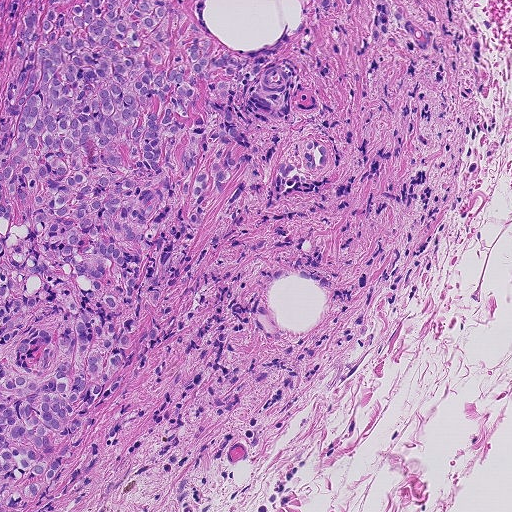
H&E-stained section of a sentinel lymph node (breast cancer), from a whole-slide image, viewed at about 10×: the field is about 0.46 mm across.
Boundaries of two metastatic tumour regions, simplified and listed clockwise, largest first: region 1: (0, 0), (204, 0), (208, 34), (281, 60), (284, 115), (249, 98), (238, 103), (258, 151), (210, 207), (173, 203), (159, 254), (162, 308), (144, 306), (137, 336), (153, 324), (154, 344), (44, 497), (3, 511); region 2: (306, 138), (314, 139), (330, 149), (331, 157), (328, 166), (321, 171), (295, 172), (280, 180), (278, 172), (284, 154).
The annotated tumour makes up about 35% of the crop.